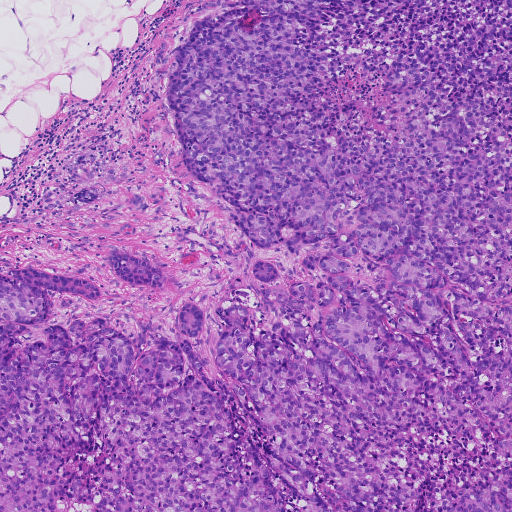
Lymph node section stained with H&E, from a whole-slide image of a breast-cancer sentinel node. Magnification about 5×, about 0.93 mm across the frame.
Outlines of three tumour regions, largest first (closed clockwise paths, crop pixels): region 1: (206, 0), (511, 0), (511, 511), (0, 511), (0, 271), (98, 286), (46, 291), (30, 340), (94, 317), (177, 342), (197, 305), (189, 342), (236, 382), (213, 351), (222, 296), (265, 283), (250, 271), (268, 258), (270, 287), (318, 283), (308, 247), (259, 248), (182, 160), (155, 56); region 2: (111, 250), (129, 253), (163, 270), (167, 278), (164, 286), (155, 288), (136, 286), (120, 279), (108, 266), (106, 257); region 3: (84, 189), (96, 192), (98, 195), (97, 199), (90, 202), (86, 202), (78, 202), (75, 200), (73, 196), (76, 193).
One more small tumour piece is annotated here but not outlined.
About 75% of this field is tumour.